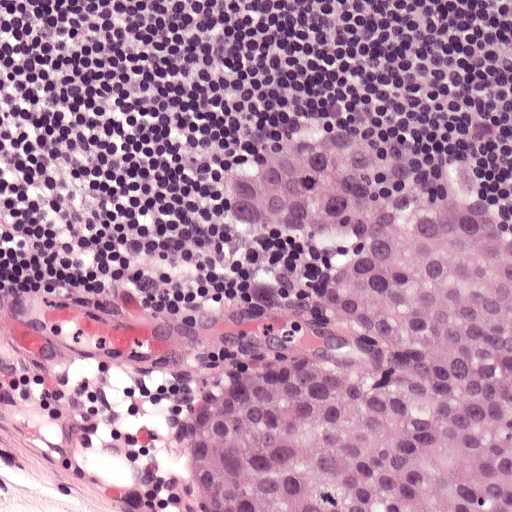
H&E-stained section of a sentinel lymph node (breast cancer), from a whole-slide image, viewed at about 20×: the field is about 0.25 mm across.
The outlined metastatic tumour's edge, as a closed clockwise path of 16 points: (308, 94), (364, 100), (413, 124), (511, 224), (511, 511), (205, 511), (187, 394), (226, 362), (316, 344), (339, 266), (334, 237), (284, 244), (234, 232), (207, 188), (222, 138), (258, 102).
About 40% of the image area is annotated as tumour.